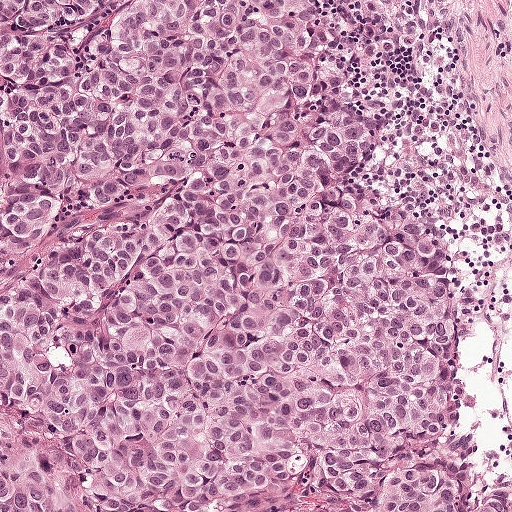
Lymph node section stained with H&E, from a whole-slide image of a breast-cancer sentinel node. Magnification about 10×, about 0.5 mm across the frame.
One metastatic tumour region; its boundary, reduced to 8 corners and listed clockwise: (0, 0), (311, 0), (335, 20), (446, 232), (474, 397), (511, 460), (511, 511), (0, 511).
Tumour covers about 85% of the frame.